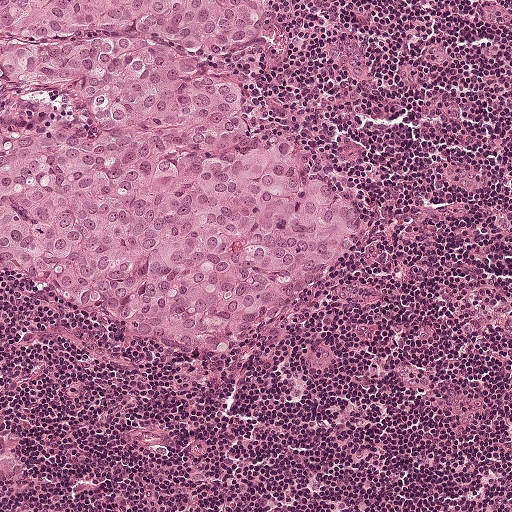
H&E-stained section of a sentinel lymph node (breast cancer), from a whole-slide image, viewed at about 10×: the field is about 0.5 mm across.
Question: Show where the tumour is in this image.
Answer: The outlined metastatic tumour's edge, as a closed clockwise path of 15 points: (0, 0), (275, 0), (282, 19), (261, 47), (201, 59), (239, 87), (248, 119), (306, 150), (346, 197), (361, 241), (340, 275), (273, 328), (191, 343), (129, 326), (1, 264).
The annotated tumour makes up about 35% of the crop.